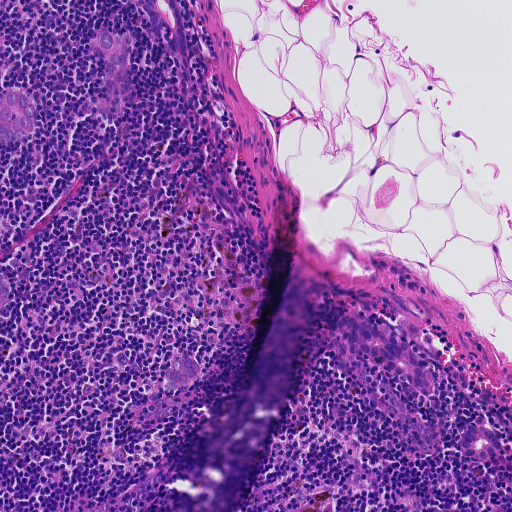
Lymph node section stained with H&E, from a whole-slide image of a breast-cancer sentinel node. Magnification about 10×, about 0.46 mm across the frame.
Boundaries of seven metastatic tumour regions, simplified and listed clockwise, largest first: region 1: (346, 314), (405, 336), (426, 356), (436, 376), (435, 386), (426, 391), (407, 384), (370, 356), (359, 356), (346, 372), (330, 346), (336, 337), (336, 318); region 2: (102, 28), (116, 34), (126, 32), (134, 38), (130, 58), (130, 69), (135, 78), (135, 88), (129, 96), (120, 99), (112, 94), (106, 85), (104, 76), (102, 56), (97, 37); region 3: (141, 0), (175, 0), (190, 51), (184, 57), (174, 55), (166, 49), (152, 32), (145, 12), (141, 6); region 4: (8, 87), (29, 90), (34, 109), (34, 128), (27, 136), (18, 142), (8, 142), (0, 140), (1, 93); region 5: (182, 354), (192, 356), (200, 362), (202, 372), (198, 380), (190, 387), (174, 394), (165, 392), (162, 382), (162, 373), (172, 356); region 6: (467, 424), (486, 427), (496, 432), (501, 440), (500, 450), (494, 458), (484, 459), (464, 451), (461, 442); region 7: (0, 272), (8, 274), (10, 293), (7, 302), (0, 306).
About 5% of the image area is annotated as tumour.